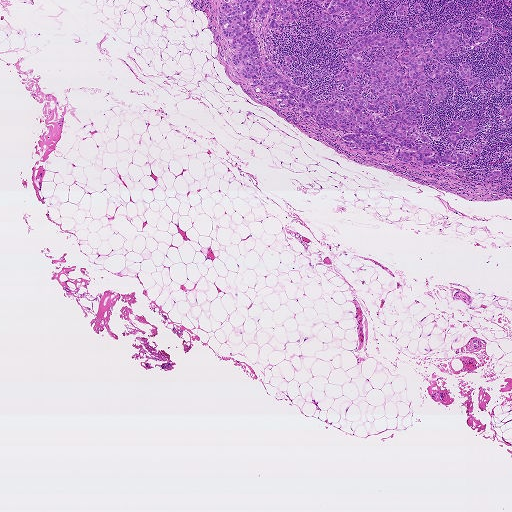
A 1.9-mm field of an H&E-stained sentinel lymph node from a breast-cancer patient (whole-slide image), shown at about 2.5×.
Boundaries of five metastatic tumour regions, simplified and listed clockwise, largest first: region 1: (260, 0), (249, 20), (260, 56), (279, 71), (294, 54), (286, 66), (304, 75), (288, 78), (329, 102), (351, 99), (332, 76), (351, 40), (384, 31), (404, 43), (400, 55), (409, 45), (403, 29), (430, 30), (423, 46), (453, 23), (457, 50), (425, 73), (466, 63), (481, 83), (452, 69), (448, 97), (430, 94), (411, 134), (443, 156), (451, 122), (479, 116), (453, 148), (481, 151), (424, 164), (348, 148), (340, 136), (353, 132), (279, 109), (237, 74), (221, 5); region 2: (331, 0), (366, 0), (366, 5), (374, 6), (377, 2), (379, 4), (376, 12), (382, 10), (382, 12), (371, 24), (338, 34), (330, 26), (348, 19), (348, 11), (343, 10), (331, 14), (332, 21), (329, 25), (323, 26), (314, 17), (315, 14), (325, 13), (325, 9); region 3: (264, 0), (295, 0), (298, 17), (295, 21), (273, 31), (266, 27), (273, 11), (271, 7), (264, 20), (258, 18), (258, 13); region 4: (483, 18), (488, 19), (491, 24), (491, 30), (490, 36), (487, 40), (482, 42), (476, 42), (481, 36), (482, 31), (484, 30), (484, 27), (481, 26), (476, 23), (476, 19); region 5: (498, 170), (502, 171), (508, 172), (501, 172), (498, 177), (493, 180), (487, 181), (483, 178), (487, 174), (492, 172).
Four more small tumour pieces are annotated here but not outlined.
About 10% of this field is tumour.